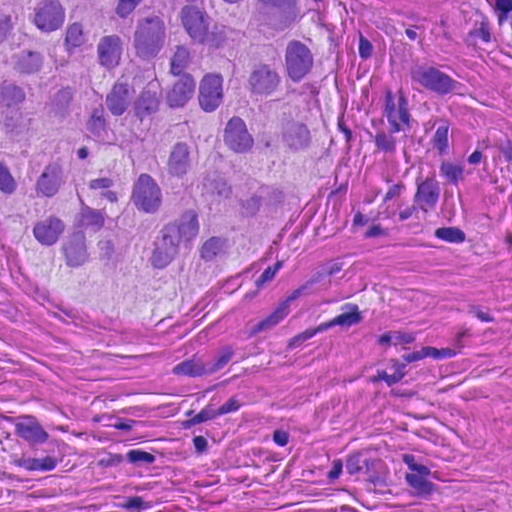
H&E-stained section of a sentinel lymph node (breast cancer), from a whole-slide image, viewed at about 40×: the field is about 0.12 mm across.
This field holds annotated metastatic tumour.
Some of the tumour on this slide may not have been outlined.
Tumour region outline (a closed clockwise path, crop pixels): (0, 0), (322, 0), (337, 41), (345, 166), (261, 262), (154, 334), (89, 324), (35, 293), (5, 237).
About 35% of the image area is annotated as tumour.